Question: 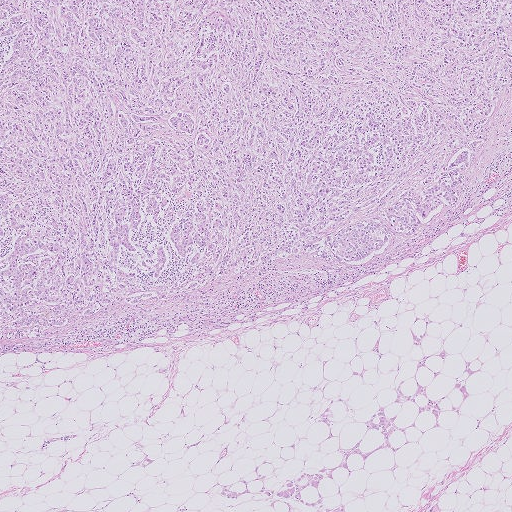
H&E-stained section of a sentinel lymph node (breast cancer), from a whole-slide image, viewed at about 2.5×: the field is about 2.0 mm across.
Roughly what share of this field is metastatic tumour?

Choices:
 (A) about 50% or more
 (B) none: no tumour is outlined
 (C) about 25% to 45%
 (D) about 10% to 20%
 (E) about 5% or less

Answer: (A) about 50% or more
About 50% of the field is tumour.
One metastatic tumour region; its boundary, reduced to 11 corners and listed clockwise: (0, 0), (511, 0), (511, 88), (461, 198), (415, 234), (356, 266), (298, 257), (255, 278), (108, 305), (55, 333), (0, 338).